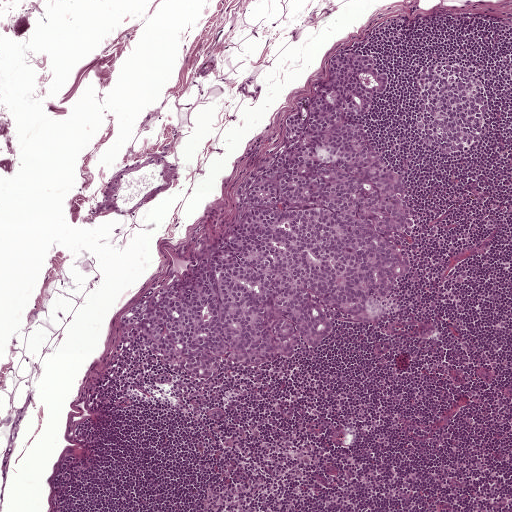
H&E-stained section of a sentinel lymph node (breast cancer), from a whole-slide image, viewed at about 5×: the field is about 1 mm across.
Question: Show where the tumour is in this image.
Answer: Tumour region outline (a closed clockwise path, crop pixels): (330, 55), (383, 56), (395, 74), (366, 110), (379, 151), (407, 187), (414, 233), (407, 278), (383, 322), (337, 330), (294, 361), (240, 368), (217, 382), (187, 381), (145, 352), (122, 351), (119, 316), (188, 272), (227, 231), (236, 186), (272, 163), (287, 113).
Tumour covers about 20% of the frame.